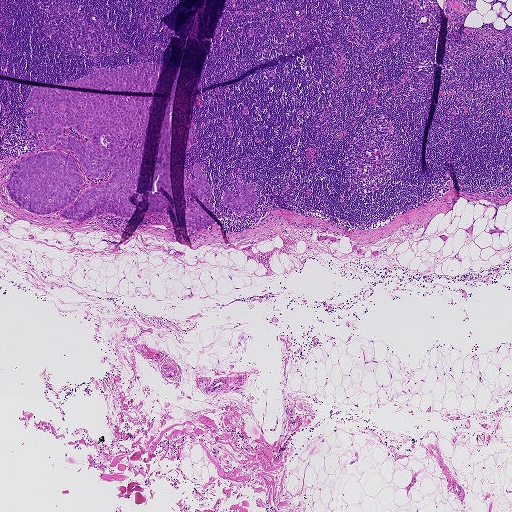
This is a crop of a whole-slide image: an H&E-stained breast-cancer sentinel lymph node section at roughly 2.5× magnification (the crop spans about 1.9 mm).
Four metastatic tumour regions, each outlined as a closed clockwise path in crop pixels (x, y), largest first: region 1: (32, 88), (151, 98), (135, 189), (128, 198), (135, 206), (129, 216), (59, 216), (78, 196), (41, 214), (15, 204), (8, 181), (25, 158), (65, 154), (82, 176), (80, 192), (107, 181), (112, 170), (93, 177), (72, 152), (34, 142), (46, 132), (28, 127), (38, 113), (24, 108); region 2: (146, 62), (161, 65), (153, 92), (75, 87), (59, 84), (80, 78), (103, 67), (111, 69), (125, 65), (137, 69); region 3: (197, 161), (206, 175), (212, 190), (210, 198), (204, 199), (212, 204), (215, 214), (197, 193), (189, 191), (189, 194), (215, 222), (203, 229), (195, 229), (191, 229), (186, 222), (184, 197), (184, 169), (188, 170), (191, 178), (196, 179), (193, 176), (192, 167), (194, 163); region 4: (238, 181), (245, 185), (252, 183), (255, 187), (251, 192), (257, 196), (250, 210), (239, 211), (231, 210), (222, 206), (221, 202), (227, 188), (232, 193), (234, 196), (241, 196), (244, 189), (242, 191), (238, 191), (235, 188).
Tumour covers about 5% of the frame.